Question: 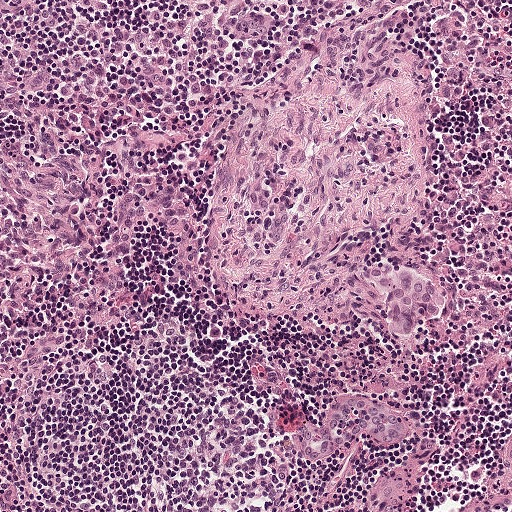
This is a crop of a whole-slide image: an H&E-stained breast-cancer sentinel lymph node section at roughly 10× magnification (the crop spans about 0.5 mm).
Estimate the proportion of this field that is metastatic tumour.

Choices:
 (A) about 50% or more
 (B) about 25% to 45%
 (C) about 5% or less
 (D) about 10% to 20%
 (E) none: no tumour is outlined

Answer: (C) about 5% or less
Under 5% of the field is tumour.
Metastatic tumour outline, simplified to 14 points and listed clockwise in crop pixels (x, y): (370, 258), (388, 258), (408, 263), (416, 270), (448, 286), (446, 316), (439, 322), (426, 323), (402, 342), (392, 342), (382, 324), (379, 299), (358, 287), (358, 267).